H&E-stained section of a sentinel lymph node (breast cancer), from a whole-slide image, viewed at about 10×: the field is about 0.5 mm across.
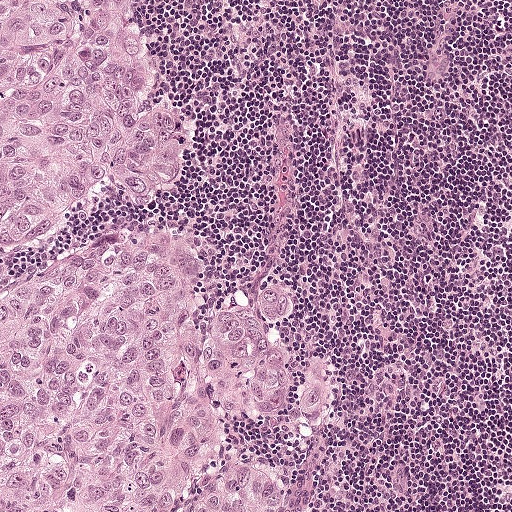
Boundaries of two metastatic tumour regions, simplified and listed clockwise, largest first: region 1: (150, 228), (185, 228), (201, 248), (197, 332), (223, 304), (248, 312), (257, 291), (282, 292), (290, 320), (276, 339), (280, 392), (310, 363), (327, 420), (235, 418), (218, 456), (282, 484), (282, 511), (0, 511), (2, 303); region 2: (0, 0), (137, 0), (140, 34), (129, 53), (135, 100), (164, 98), (185, 118), (180, 174), (153, 205), (98, 188), (52, 234), (6, 252).
Tumour covers about 40% of the frame.